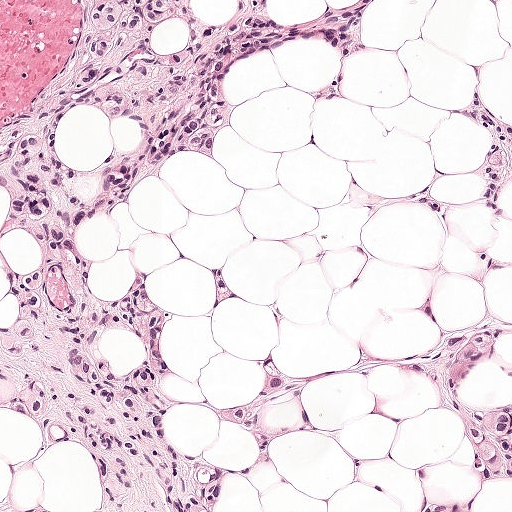
Lymph node section stained with H&E, from a whole-slide image of a breast-cancer sentinel node. Magnification about 10×, about 0.5 mm across the frame.
Boundaries of two metastatic tumour regions, simplified and listed clockwise, largest first: region 1: (0, 0), (191, 0), (160, 24), (172, 46), (236, 0), (365, 0), (323, 103), (325, 28), (242, 34), (212, 158), (173, 158), (83, 234), (97, 289), (139, 273), (189, 318), (217, 258), (240, 294), (158, 342), (177, 444), (230, 465), (210, 511), (135, 511), (62, 430), (4, 411); region 2: (475, 322), (492, 333), (491, 352), (464, 373), (460, 393), (511, 402), (511, 480), (504, 483), (478, 482), (472, 449), (458, 420), (444, 412), (440, 398), (429, 387), (424, 372), (402, 362), (402, 358), (416, 347).
About 35% of the image area is annotated as tumour.